Question: 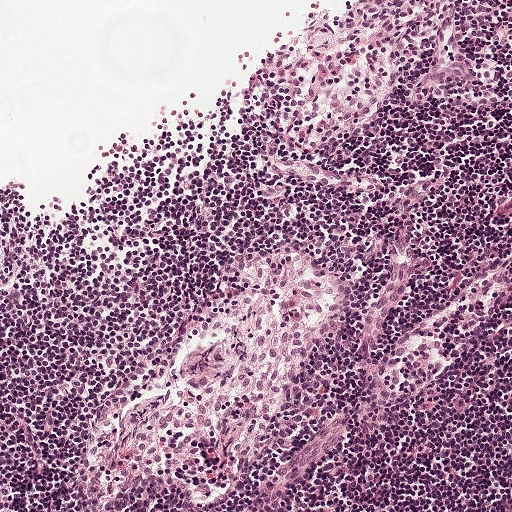
At roughly what magnification is this field shown?

Choices:
 (A) about 40×
 (B) about 2.5×
 (C) about 20×
 (D) about 5×
 (E) about 10×

Answer: (E) about 10×
This is a crop of a whole-slide image: an H&E-stained breast-cancer sentinel lymph node section at roughly 10× magnification (the crop spans about 0.5 mm).